H&E-stained section of a sentinel lymph node (breast cancer), from a whole-slide image, viewed at about 2.5×: the field is about 1.9 mm across.
Question: 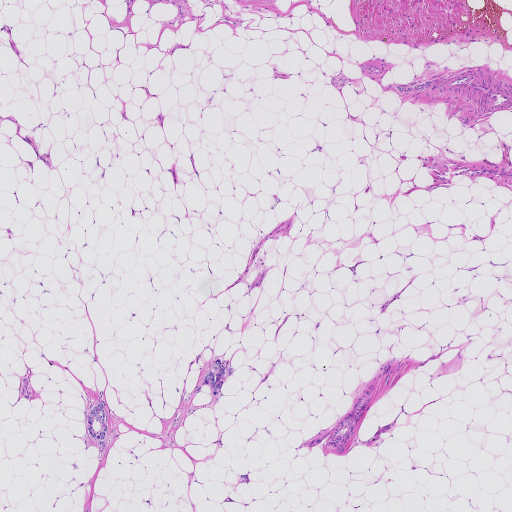
About how much of this crop is taken up by metastatic carcinoma?

Choices:
 (A) about 10% to 20%
 (B) about 25% to 45%
 (C) about 5% or less
 (D) none: no tumour is outlined
 (E) about 50% or more

Answer: (C) about 5% or less
Two metastatic tumour regions, each outlined as a closed clockwise path in crop pixels (x, y), largest first: region 1: (104, 402), (108, 431), (105, 437), (104, 451), (100, 453), (98, 441), (89, 437), (87, 418), (90, 409), (96, 403); region 2: (216, 359), (221, 359), (225, 363), (225, 377), (220, 391), (217, 395), (213, 395), (211, 388), (204, 385), (199, 392), (196, 391).
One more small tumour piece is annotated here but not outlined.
Under 5% of the field is tumour.